Question: 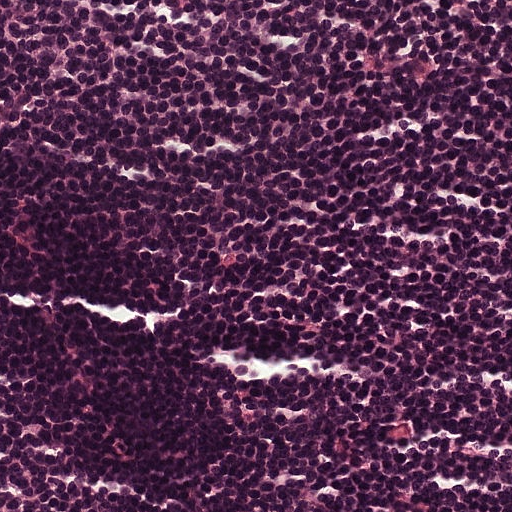
Lymph node section stained with H&E, from a whole-slide image of a breast-cancer sentinel node. Magnification about 20×, about 0.25 mm across the frame.
Estimate the proportion of this field that is metastatic tumour.

Choices:
 (A) about 10% to 20%
 (B) none: no tumour is outlined
 (C) about 50% or more
 (D) about 25% to 45%
 (E) about 5% or less

Answer: (B) none: no tumour is outlined
No metastatic tumour is outlined in this field.